Question: 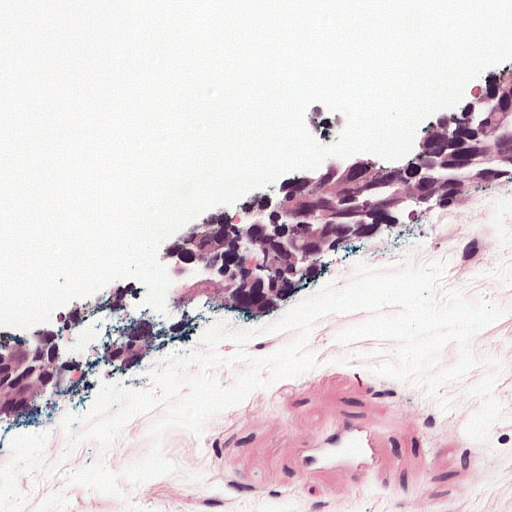
Which magnification is this H&E lymph node field most likely shown at?

Choices:
 (A) about 10×
 (B) about 2.5×
 (C) about 20×
 (D) about 5×
 (E) about 40×

Answer: (C) about 20×
Lymph node section stained with H&E, from a whole-slide image of a breast-cancer sentinel node. Magnification about 20×, about 0.25 mm across the frame.
The outlined metastatic tumour's edge, as a closed clockwise path of 7 points: (511, 55), (511, 189), (384, 242), (290, 312), (232, 314), (0, 453), (0, 284).
Tumour covers about 30% of the frame.